Image:
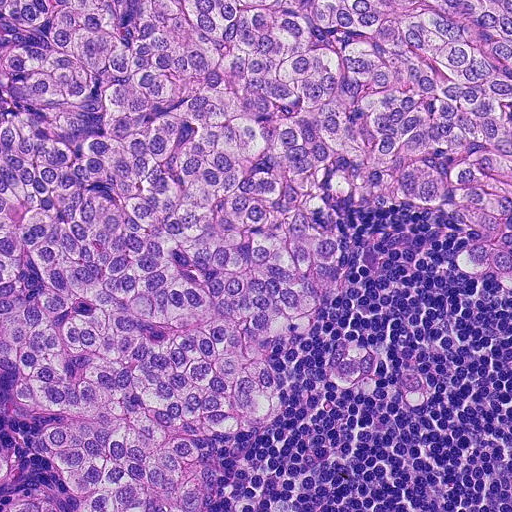
H&E-stained section of a sentinel lymph node (breast cancer), from a whole-slide image, viewed at about 20×: the field is about 0.23 mm across.
Question:
Which parts of this field are metastatic tumour?
Answer:
The outlined metastatic tumour's edge, as a closed clockwise path of 17 points: (0, 0), (511, 0), (511, 288), (451, 260), (469, 240), (424, 205), (320, 207), (343, 260), (342, 287), (317, 301), (312, 330), (284, 337), (273, 418), (251, 436), (200, 440), (210, 511), (0, 511).
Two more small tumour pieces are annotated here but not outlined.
About 75% of the image area is annotated as tumour.